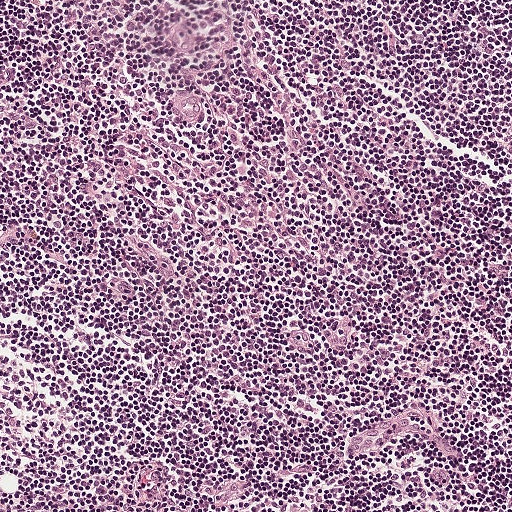
A 0.5-mm field of an H&E-stained sentinel lymph node from a breast-cancer patient (whole-slide image), shown at about 10×.